Question: 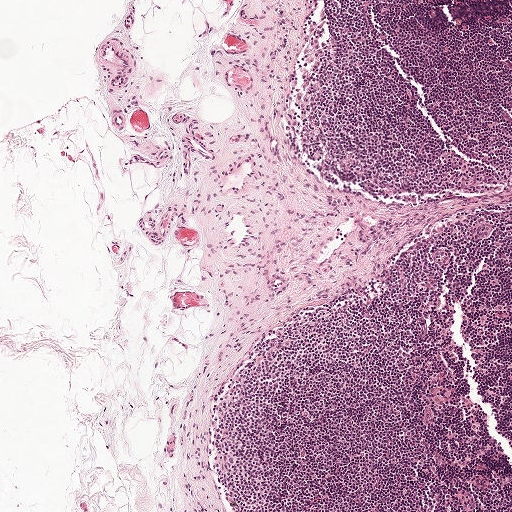
About what magnification does this crop show?

Choices:
 (A) about 20×
 (B) about 40×
 (C) about 2.5×
 (D) about 10×
 (E) about 5×

Answer: (E) about 5×
Lymph node section stained with H&E, from a whole-slide image of a breast-cancer sentinel node. Magnification about 5×, about 1 mm across the frame.